Lymph node section stained with H&E, from a whole-slide image of a breast-cancer sentinel node. Magnification about 5×, about 0.93 mm across the frame.
Image:
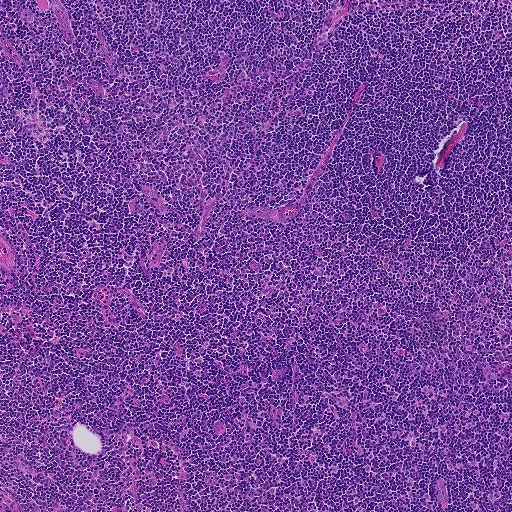
Question:
Is any metastatic breast cancer visible in this crop?
Answer:
No. No metastatic tumour is outlined in this field.